Image:
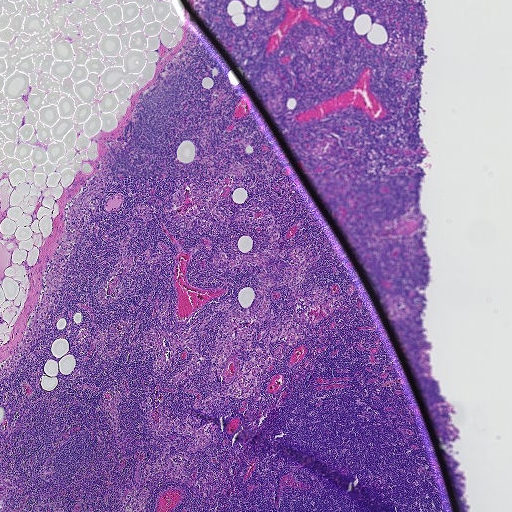
H&E-stained section of a sentinel lymph node (breast cancer), from a whole-slide image, viewed at about 2.5×: the field is about 1.9 mm across.
Question:
Is any metastatic breast cancer visible in this crop?
Answer:
No. No metastatic tumour is outlined in this field.